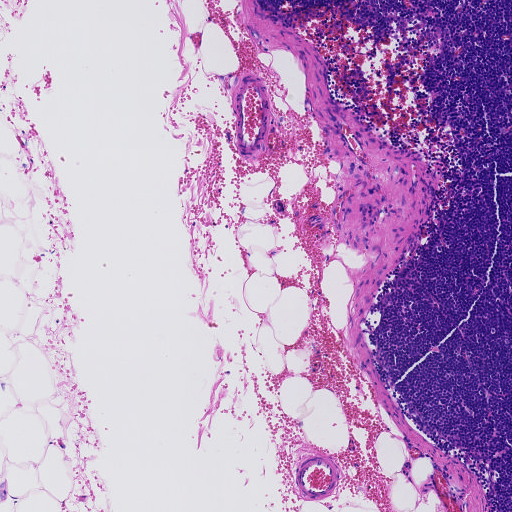
H&E-stained section of a sentinel lymph node (breast cancer), from a whole-slide image, viewed at about 5×: the field is about 0.93 mm across.